Question: 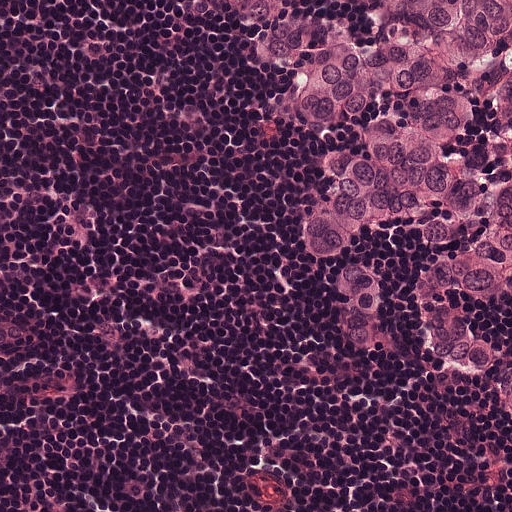
H&E-stained section of a sentinel lymph node (breast cancer), from a whole-slide image, viewed at about 20×: the field is about 0.25 mm across.
Estimate the proportion of this field that is metastatic tumour.

Choices:
 (A) about 10% to 20%
 (B) about 25% to 45%
 (C) about 5% or less
 (D) about 50% or more
 (E) none: no tumour is outlined

Answer: (B) about 25% to 45%
About 40% of the field is tumour.
Metastatic tumour outline, simplified to 12 points and listed clockwise in crop pixels (x, y): (154, 0), (511, 0), (511, 482), (483, 445), (396, 408), (359, 332), (272, 274), (255, 228), (278, 165), (278, 128), (223, 58), (171, 35).